Image:
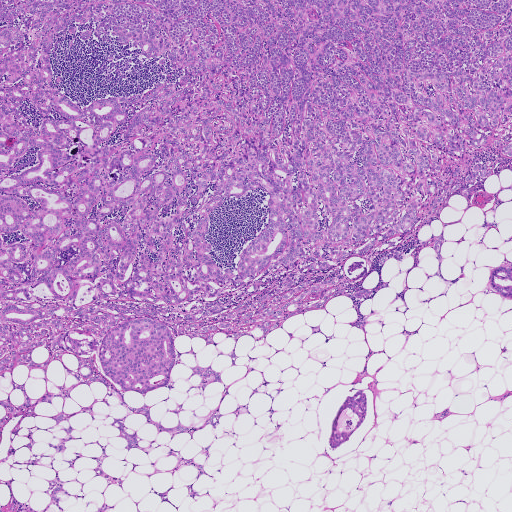
This is a crop of a whole-slide image: an H&E-stained breast-cancer sentinel lymph node section at roughly 2.5× magnification (the crop spans about 1.9 mm).
Question:
Trace the edge of each tumour region in this crop, as (x, y) pixel points.
Answer:
Boundaries of eight metastatic tumour regions, simplified and listed clockwise, largest first: region 1: (0, 0), (511, 0), (511, 157), (469, 146), (453, 168), (493, 173), (392, 239), (403, 256), (346, 259), (348, 292), (389, 288), (243, 336), (236, 365), (233, 366), (229, 355), (235, 340), (225, 334), (180, 336), (224, 383), (188, 393), (182, 355), (168, 385), (60, 386), (0, 437); region 2: (145, 403), (154, 421), (160, 420), (164, 427), (175, 427), (178, 416), (166, 411), (184, 403), (185, 410), (179, 419), (183, 425), (202, 425), (218, 410), (223, 416), (216, 427), (209, 425), (199, 431), (172, 437), (159, 432), (148, 423), (145, 416), (129, 415), (124, 420), (127, 431), (129, 434), (136, 430), (142, 439), (139, 445), (147, 453), (137, 448), (128, 451), (124, 448), (127, 442), (116, 437), (119, 431), (110, 425), (114, 418), (125, 416), (127, 405), (138, 408); region 3: (360, 390), (364, 390), (366, 401), (364, 419), (345, 442), (332, 449), (328, 443), (334, 421), (348, 396), (355, 395); region 4: (61, 412), (75, 429), (72, 432), (74, 439), (66, 445), (65, 460), (73, 459), (76, 453), (99, 456), (99, 446), (87, 445), (90, 442), (107, 446), (107, 456), (102, 466), (107, 476), (96, 475), (94, 471), (98, 464), (94, 459), (79, 459), (74, 469), (63, 461), (61, 453), (55, 455), (55, 449), (49, 443), (53, 436), (64, 438), (66, 435), (62, 429), (68, 425), (67, 421), (48, 429), (56, 421), (50, 417); region 5: (504, 266), (511, 267), (511, 300), (504, 298), (494, 292), (490, 286), (489, 272), (492, 269); region 6: (57, 474), (62, 481), (66, 482), (63, 485), (64, 489), (68, 495), (58, 494), (63, 499), (59, 505), (62, 511), (51, 502), (51, 498), (45, 493), (49, 487), (49, 480), (55, 477); region 7: (170, 449), (179, 453), (184, 458), (192, 459), (194, 462), (203, 465), (203, 469), (203, 473), (196, 482), (193, 485), (193, 489), (194, 492), (195, 496), (192, 497), (189, 496), (188, 485), (195, 482), (198, 476), (197, 469), (193, 465), (187, 464), (179, 460), (177, 457), (173, 456), (169, 452); region 8: (443, 234), (445, 241), (442, 245), (441, 252), (444, 258), (440, 267), (432, 246), (434, 243), (423, 245), (421, 242).
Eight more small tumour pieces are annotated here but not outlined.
About 65% of this field is tumour.